A 0.5-mm field of an H&E-stained sentinel lymph node from a breast-cancer patient (whole-slide image), shown at about 10×.
Image:
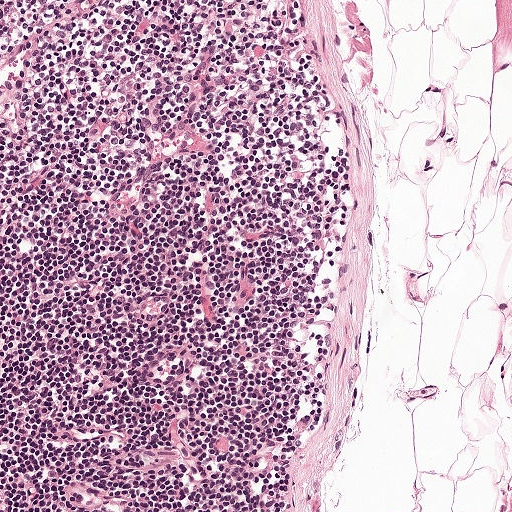
Question:
Is any metastatic breast cancer visible in this crop?
Answer:
No. No metastatic tumour is outlined in this field.